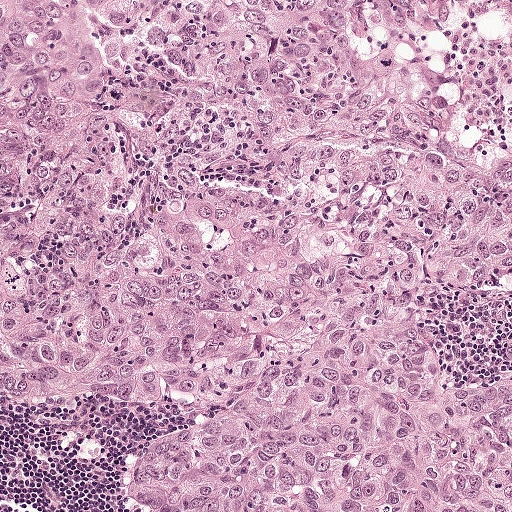
This is a crop of a whole-slide image: an H&E-stained breast-cancer sentinel lymph node section at roughly 10× magnification (the crop spans about 0.5 mm).
The outlined metastatic tumour's edge, as a closed clockwise path of 9 points: (0, 0), (511, 0), (511, 511), (128, 511), (120, 457), (171, 436), (174, 419), (59, 422), (0, 396).
Tumour covers about 95% of the frame.